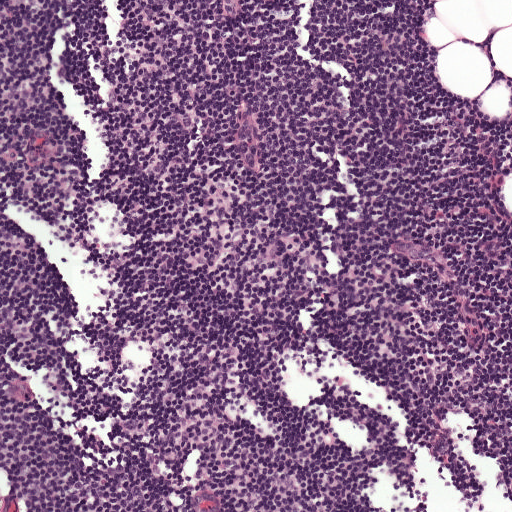
A 0.5-mm field of an H&E-stained sentinel lymph node from a breast-cancer patient (whole-slide image), shown at about 10×.